Lymph node section stained with H&E, from a whole-slide image of a breast-cancer sentinel node. Magnification about 10×, about 0.46 mm across the frame.
Question: 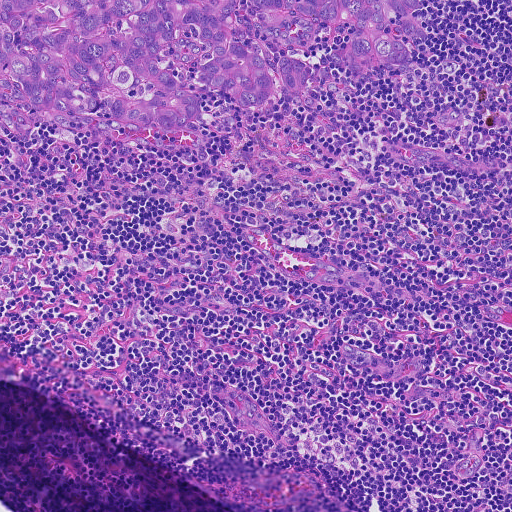
Roughly what share of this field is metastatic tumour?

Choices:
 (A) about 5% or less
 (B) about 10% to 20%
 (C) about 25% to 45%
 (D) none: no tumour is outlined
 (E) about 50% or more

Answer: (B) about 10% to 20%
About 15% of the field is tumour.
One metastatic tumour region; its boundary, reduced to 23 corners and listed clockwise: (0, 0), (419, 0), (428, 37), (403, 40), (400, 64), (350, 68), (340, 59), (356, 30), (319, 26), (307, 48), (282, 46), (311, 67), (301, 88), (291, 95), (281, 84), (269, 105), (244, 110), (215, 88), (194, 133), (83, 132), (48, 117), (27, 130), (2, 124).